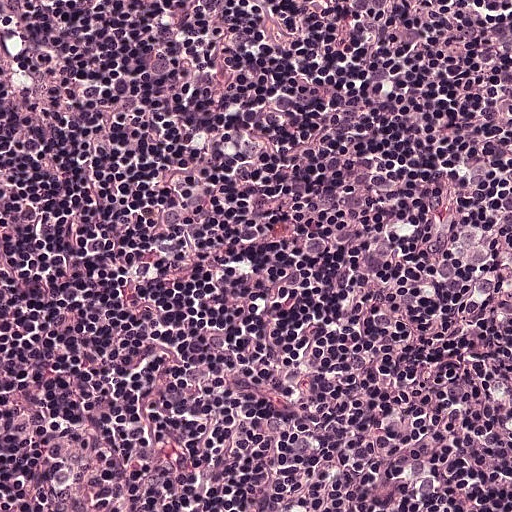
This is a crop of a whole-slide image: an H&E-stained breast-cancer sentinel lymph node section at roughly 20× magnification (the crop spans about 0.25 mm).
Metastatic tumour is annotated in this field.
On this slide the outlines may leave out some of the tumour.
Metastatic tumour outline, simplified to 8 points and listed clockwise in crop pixels (x, y): (372, 0), (511, 0), (511, 511), (198, 511), (248, 317), (303, 192), (303, 165), (324, 152).
The annotated tumour makes up about 45% of the crop.